Question: 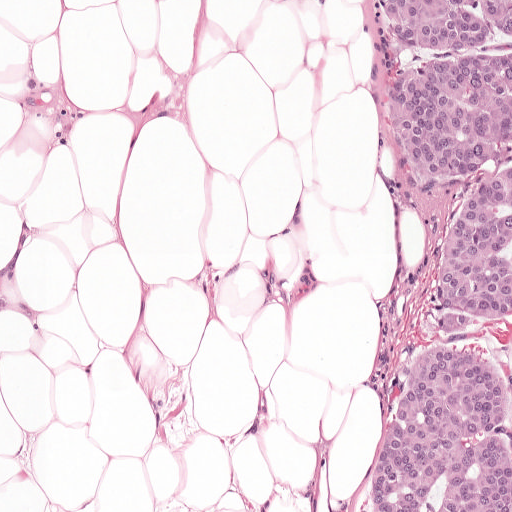
H&E-stained section of a sentinel lymph node (breast cancer), from a whole-slide image, viewed at about 10×: the field is about 0.5 mm across.
Roughly what share of this field is metastatic tumour?

Choices:
 (A) about 5% or less
 (B) about 50% or more
 (C) none: no tumour is outlined
 (D) about 10% to 20%
 (E) about 25% to 45%

Answer: (E) about 25% to 45%
About 25% of the field is tumour.
The outlined metastatic tumour's edge, as a closed clockwise path of 8 points: (511, 0), (511, 511), (356, 511), (423, 280), (430, 217), (397, 164), (380, 102), (376, 6).